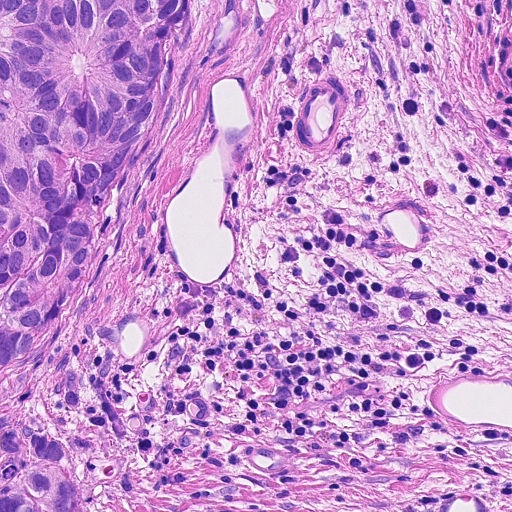
A 0.23-mm field of an H&E-stained sentinel lymph node from a breast-cancer patient (whole-slide image), shown at about 20×.
The outlined metastatic tumour's edge, as a closed clockwise path of 12 points: (0, 0), (202, 0), (150, 168), (126, 200), (92, 220), (81, 296), (17, 394), (20, 411), (55, 431), (81, 467), (92, 511), (0, 511).
About 20% of this field is tumour.